Question: 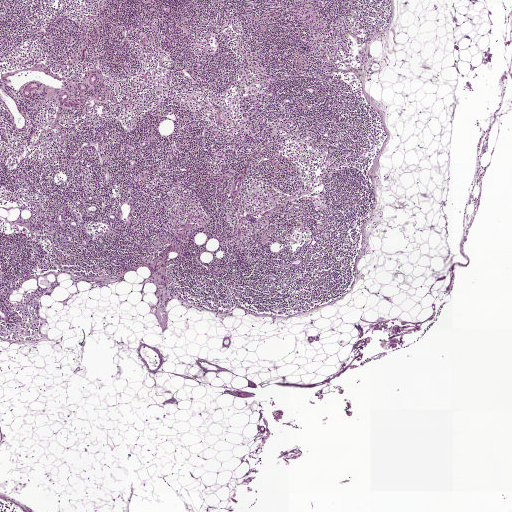
About what magnification does this crop show?

Choices:
 (A) about 10×
 (B) about 20×
 (C) about 40×
 (D) about 2.5×
 (E) about 5×

Answer: (D) about 2.5×
This is a crop of a whole-slide image: an H&E-stained breast-cancer sentinel lymph node section at roughly 2.5× magnification (the crop spans about 2.0 mm).